Question: 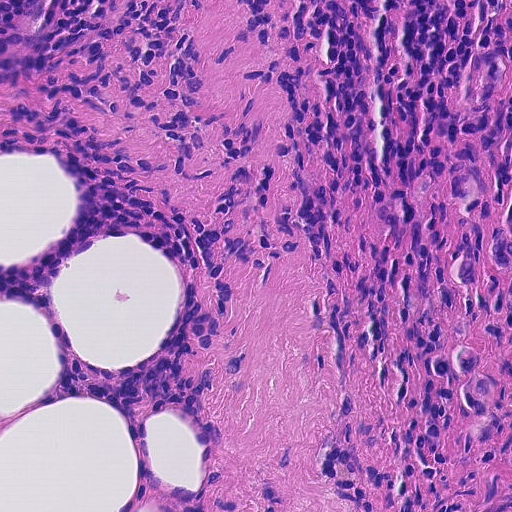
A 0.23-mm field of an H&E-stained sentinel lymph node from a breast-cancer patient (whole-slide image), shown at about 20×.
What fraction of the image area is metastatic tumour?

Choices:
 (A) about 25% to 45%
 (B) about 5% or less
 (C) about 10% to 20%
 (D) about 50% or more
 (E) none: no tumour is outlined

Answer: (C) about 10% to 20%
About 20% of the field is tumour.
Metastatic tumour outline, simplified to 6 points and listed clockwise in crop pixels (x, y): (489, 0), (511, 0), (511, 511), (414, 511), (410, 194), (441, 74).